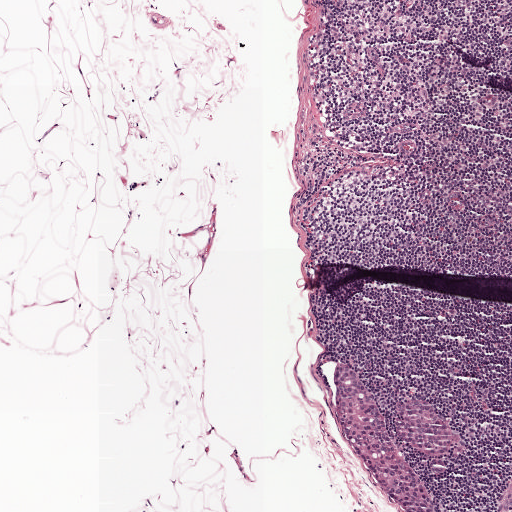
Lymph node section stained with H&E, from a whole-slide image of a breast-cancer sentinel node. Magnification about 5×, about 1 mm across the frame.
Outlines of three tumour regions, largest first (closed clockwise paths, crop pixels): region 1: (337, 361), (344, 361), (370, 386), (390, 439), (402, 458), (427, 482), (436, 511), (406, 511), (362, 467), (340, 428), (338, 404), (334, 394); region 2: (407, 396), (422, 398), (430, 405), (454, 430), (458, 441), (456, 452), (447, 458), (446, 469), (437, 475), (411, 454), (394, 425), (394, 414), (396, 402); region 3: (511, 477), (511, 511), (499, 511), (498, 503), (502, 492).
About 5% of the image area is annotated as tumour.